A 2.0-mm field of an H&E-stained sentinel lymph node from a breast-cancer patient (whole-slide image), shown at about 2.5×.
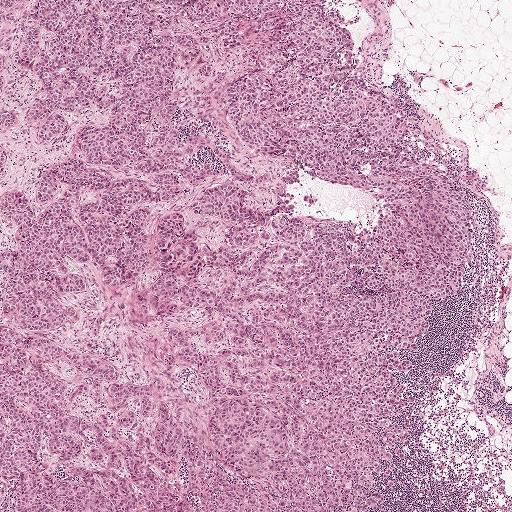
One metastatic tumour region; its boundary, reduced to 19 corners and listed clockwise: (0, 0), (332, 0), (342, 13), (361, 46), (352, 71), (396, 101), (461, 178), (479, 236), (467, 287), (438, 305), (422, 349), (408, 355), (415, 372), (396, 375), (417, 399), (416, 418), (406, 464), (377, 511), (0, 511).
Tumour covers about 80% of the frame.